Question: 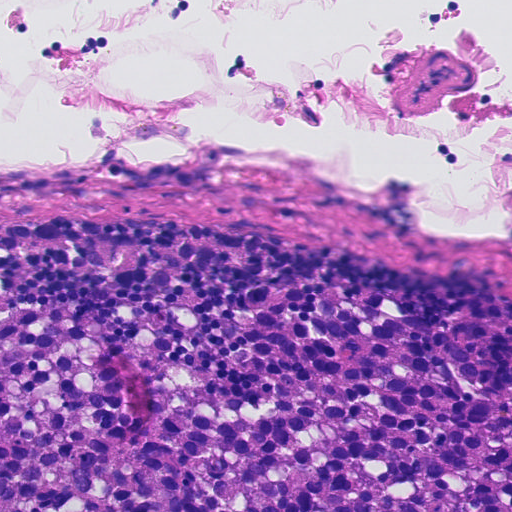
Which magnification is this H&E lymph node field most likely shown at?

Choices:
 (A) about 40×
 (B) about 2.5×
 (C) about 10×
 (D) about 5×
 (E) about 20×

Answer: (E) about 20×
A 0.23-mm field of an H&E-stained sentinel lymph node from a breast-cancer patient (whole-slide image), shown at about 20×.
The outlined metastatic tumour's edge, as a closed clockwise path of 12 points: (280, 280), (338, 286), (511, 351), (511, 511), (0, 511), (0, 314), (90, 298), (121, 304), (234, 388), (260, 371), (236, 318), (252, 290).
Tumour covers about 40% of the frame.
Question: 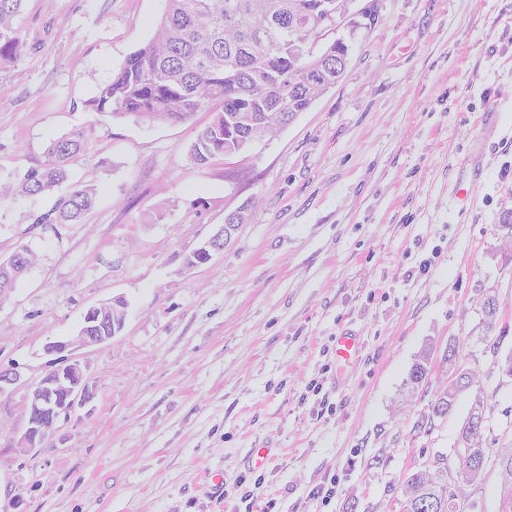
Which magnification is this H&E lymph node field most likely shown at?

Choices:
 (A) about 10×
 (B) about 5×
 (C) about 20×
 (D) about 2.5×
 (E) about 40×

Answer: (C) about 20×
H&E-stained section of a sentinel lymph node (breast cancer), from a whole-slide image, viewed at about 20×: the field is about 0.26 mm across.
Boundaries of two metastatic tumour regions, simplified and listed clockwise, largest first: region 1: (0, 0), (382, 0), (332, 149), (284, 225), (36, 470), (16, 510), (0, 511); region 2: (510, 50), (511, 511), (266, 511), (365, 370).
About 65% of the image area is annotated as tumour.
Question: 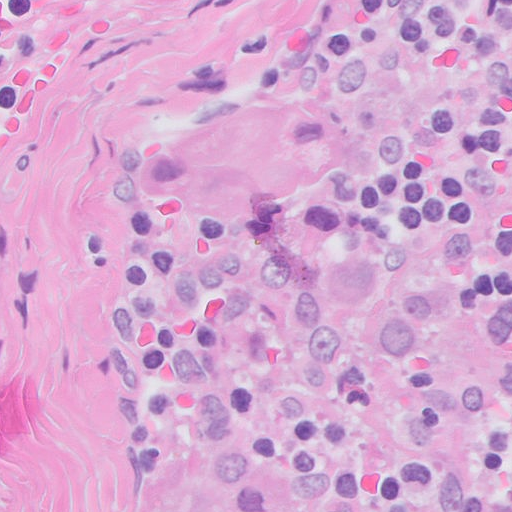
Which magnification is this H&E lymph node field most likely shown at?

Choices:
 (A) about 40×
 (B) about 5×
 (C) about 10×
 (D) about 20×
 (E) about 2.5×

Answer: (A) about 40×
H&E-stained section of a sentinel lymph node (breast cancer), from a whole-slide image, viewed at about 40×: the field is about 0.13 mm across.
Metastatic tumour outline, simplified to 8 points and listed clockwise in crop pixels (x, y): (265, 82), (322, 89), (391, 131), (343, 203), (253, 241), (136, 208), (112, 163), (158, 105).
The annotated tumour makes up about 10% of the crop.
Question: 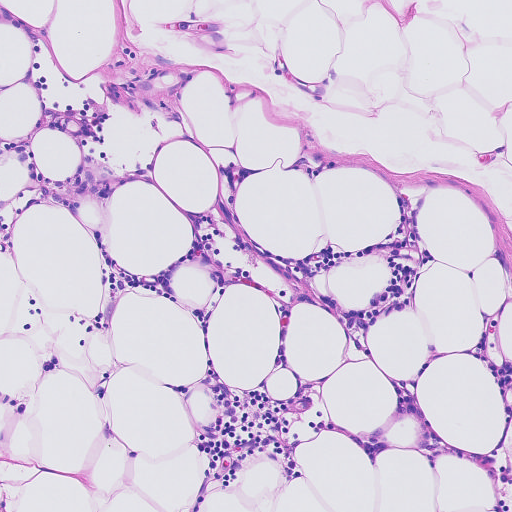
Which magnification is this H&E lymph node field most likely shown at?

Choices:
 (A) about 5×
 (B) about 40×
 (C) about 10×
 (D) about 2.5×
 (E) about 20×

Answer: (C) about 10×
H&E-stained section of a sentinel lymph node (breast cancer), from a whole-slide image, viewed at about 10×: the field is about 0.46 mm across.